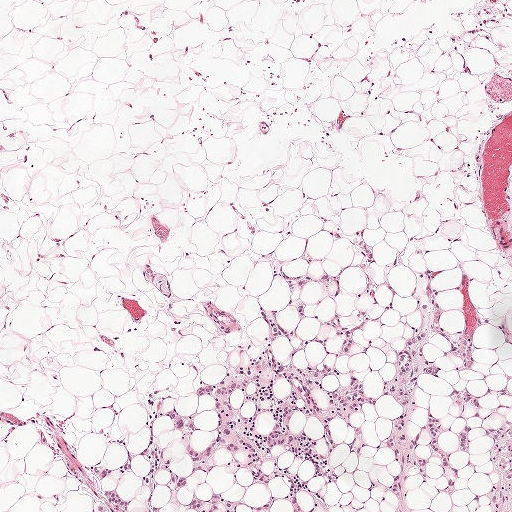
A 1-mm field of an H&E-stained sentinel lymph node from a breast-cancer patient (whole-slide image), shown at about 5×.
Eight metastatic tumour regions, each outlined as a closed clockwise path in crop pixels (x, y), largest first: region 1: (259, 306), (277, 312), (283, 367), (334, 365), (320, 389), (362, 376), (376, 401), (354, 416), (365, 435), (354, 457), (344, 418), (331, 421), (331, 450), (304, 413), (290, 415), (337, 472), (316, 511), (299, 491), (301, 511), (280, 498), (273, 511), (253, 511), (269, 490), (232, 469), (230, 448), (194, 472), (164, 417), (170, 407), (195, 414), (191, 449), (209, 448), (219, 421), (193, 389), (261, 353); region 2: (425, 300), (442, 306), (444, 328), (472, 338), (474, 365), (461, 368), (441, 336), (424, 343), (440, 374), (418, 382), (408, 432), (417, 436), (431, 411), (443, 427), (437, 440), (448, 449), (460, 478), (446, 496), (438, 487), (441, 463), (430, 458), (427, 475), (410, 469), (413, 511), (392, 511), (397, 496), (387, 490), (387, 479), (397, 472), (396, 454), (381, 452), (378, 445), (402, 410), (380, 384), (393, 372), (393, 355), (405, 331), (419, 322), (418, 302); region 3: (503, 421), (511, 421), (511, 511), (486, 511), (486, 506), (482, 497), (491, 486), (493, 464), (488, 452), (486, 431), (493, 430); region 4: (151, 434), (157, 450), (166, 459), (172, 471), (184, 478), (200, 497), (208, 498), (214, 489), (216, 490), (233, 499), (237, 503), (237, 507), (231, 511), (185, 511), (185, 506), (191, 496), (191, 490), (189, 488), (175, 489), (168, 474), (165, 473), (158, 474), (155, 487), (148, 492), (146, 486), (141, 482), (144, 468), (144, 460), (137, 457), (150, 442); region 5: (97, 466), (109, 472), (107, 478), (103, 480), (102, 485), (108, 490), (120, 493), (127, 503), (126, 511), (108, 511), (104, 501), (91, 477), (93, 467); region 6: (464, 385), (469, 393), (479, 398), (482, 408), (478, 409), (450, 402), (449, 395), (456, 390), (463, 388); region 7: (465, 425), (470, 426), (472, 431), (469, 436), (470, 452), (462, 456), (458, 456), (459, 444), (456, 433); region 8: (148, 494), (149, 494), (154, 503), (163, 506), (163, 511), (142, 511), (147, 501).
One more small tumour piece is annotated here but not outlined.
The annotated tumour makes up about 10% of the crop.